Image:
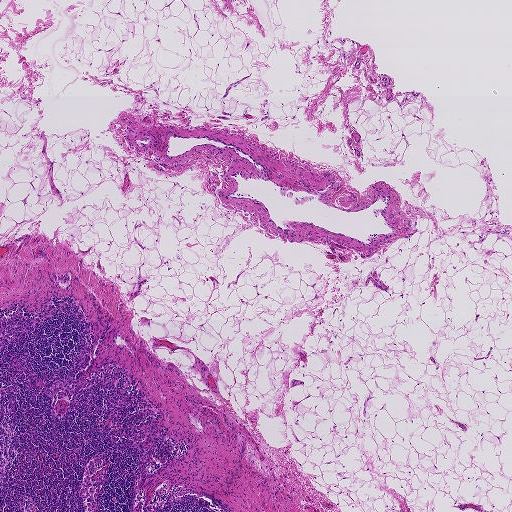
A 1.9-mm field of an H&E-stained sentinel lymph node from a breast-cancer patient (whole-slide image), shown at about 2.5×.
Question:
Is any metastatic breast cancer visible in this crop?
Answer:
No: no metastatic tumour is outlined anywhere in this field.